A 0.46-mm field of an H&E-stained sentinel lymph node from a breast-cancer patient (whole-slide image), shown at about 10×.
Question: 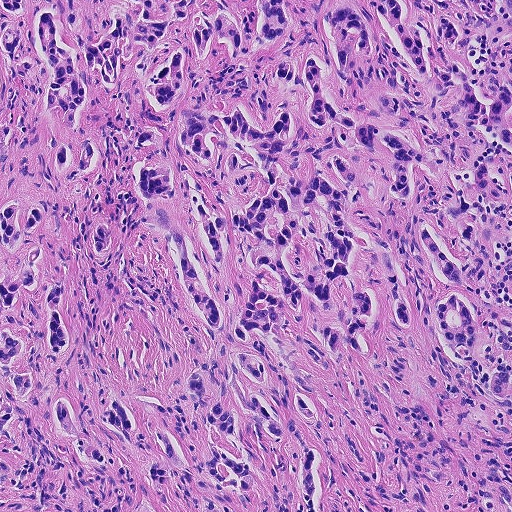
Roughly what share of this field is metastatic tumour?

Choices:
 (A) about 10% to 20%
 (B) about 50% or more
 (C) none: no tumour is outlined
 (D) about 5% or less
 (E) about 25% to 45%

Answer: (B) about 50% or more
About 80% of the field is tumour.
The outlined metastatic tumour's edge, as a closed clockwise path of 22 points: (0, 0), (511, 0), (511, 207), (474, 200), (496, 262), (474, 375), (382, 318), (376, 365), (300, 317), (271, 338), (321, 404), (317, 511), (290, 427), (274, 448), (241, 410), (254, 493), (194, 511), (86, 412), (115, 461), (68, 451), (30, 354), (1, 372).